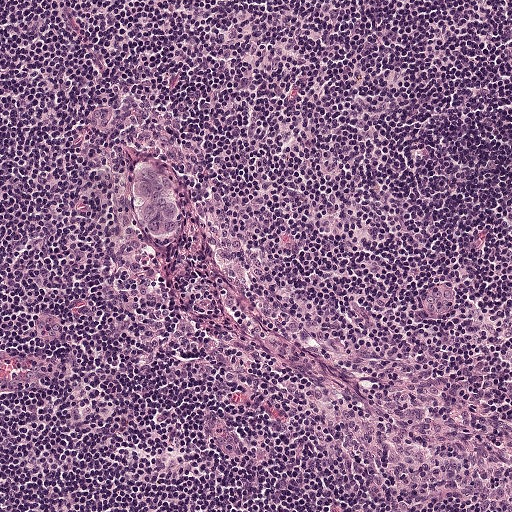
H&E-stained section of a sentinel lymph node (breast cancer), from a whole-slide image, viewed at about 10×: the field is about 0.5 mm across.
This field holds annotated metastatic tumour.
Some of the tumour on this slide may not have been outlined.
Tumour region outline (a closed clockwise path, crop pixels): (141, 159), (152, 163), (170, 177), (174, 187), (176, 208), (176, 227), (170, 233), (142, 227), (134, 220), (130, 210), (125, 206), (125, 183), (133, 163).
Under 5% of the image area is annotated as tumour.